Image:
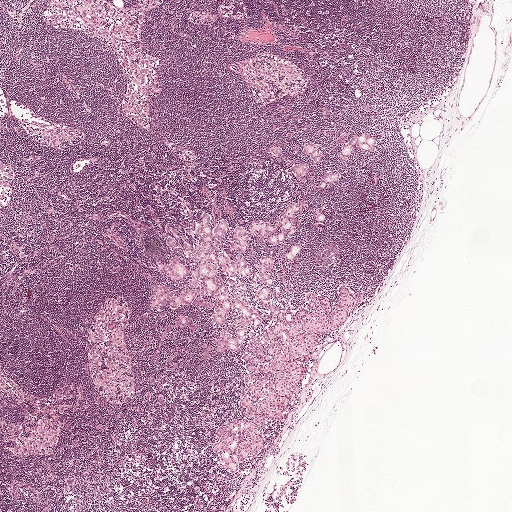
H&E-stained section of a sentinel lymph node (breast cancer), from a whole-slide image, viewed at about 2.5×: the field is about 2.0 mm across.
Question:
Describe where the metastatic carcinoma lies in this crop.
Answer:
Seven metastatic tumour regions, each outlined as a closed clockwise path in crop pixels (x, y), largest first: region 1: (295, 204), (299, 232), (271, 254), (270, 304), (289, 312), (314, 292), (330, 309), (339, 289), (365, 294), (295, 360), (283, 421), (263, 427), (264, 450), (236, 472), (220, 468), (215, 432), (246, 414), (248, 372), (210, 341), (234, 318), (229, 317), (222, 327), (214, 326), (211, 297), (149, 306), (154, 286), (188, 283), (161, 267), (195, 266), (164, 236), (194, 248), (201, 216), (227, 218), (223, 251), (240, 224), (251, 261), (266, 247), (247, 223), (274, 224); region 2: (368, 131), (372, 132), (380, 141), (377, 153), (367, 153), (355, 148), (350, 157), (345, 160), (342, 160), (339, 152), (352, 136); region 3: (301, 161), (309, 165), (309, 174), (303, 183), (298, 182), (289, 171), (291, 165); region 4: (310, 141), (320, 147), (323, 157), (322, 163), (314, 163), (308, 154), (301, 150), (304, 145); region 5: (297, 242), (303, 246), (303, 250), (295, 260), (292, 261), (286, 260), (281, 257), (293, 243); region 6: (331, 170), (341, 173), (342, 176), (336, 182), (329, 182), (324, 188), (319, 185), (322, 175); region 7: (276, 146), (280, 147), (281, 149), (283, 150), (283, 152), (281, 157), (272, 155), (268, 152), (267, 150), (268, 147).
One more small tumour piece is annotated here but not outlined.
About 10% of this field is tumour.

Image:
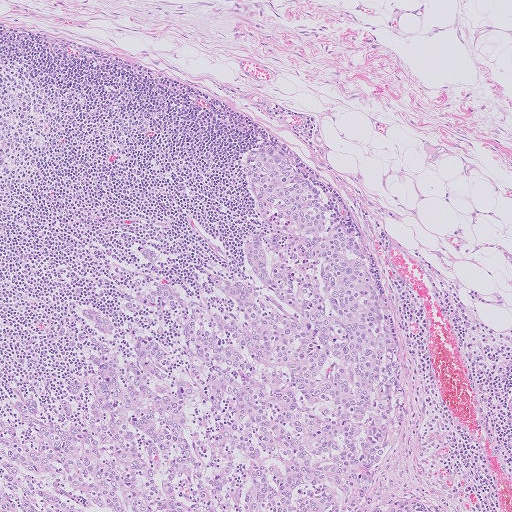
H&E-stained section of a sentinel lymph node (breast cancer), from a whole-slide image, viewed at about 5×: the field is about 1.0 mm across.
Question:
Describe where the metastatic carcinoma lies in this crop.
Answer:
One metastatic tumour region; its boundary, reduced to 23 corners and listed clockwise: (261, 146), (320, 177), (370, 249), (403, 396), (361, 506), (450, 511), (0, 511), (5, 400), (21, 387), (50, 405), (88, 366), (76, 335), (95, 327), (77, 314), (121, 317), (153, 272), (139, 245), (233, 308), (211, 273), (244, 278), (244, 235), (266, 232), (240, 168).
Tumour covers about 35% of the frame.

Image:
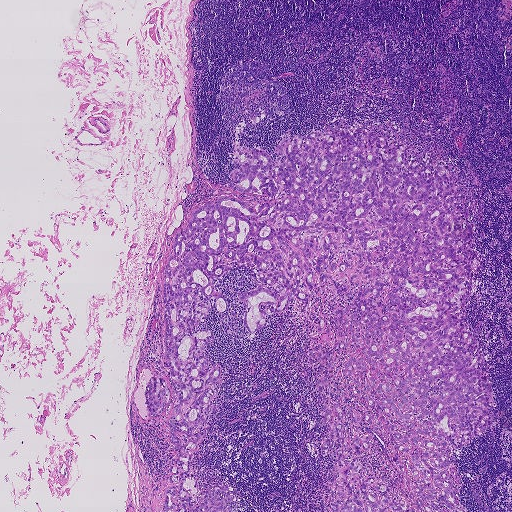
A 1.9-mm field of an H&E-stained sentinel lymph node from a breast-cancer patient (whole-slide image), shown at about 2.5×.
Question:
Describe where the metastatic carcinoma lies in this crop.
Answer:
The outlined metastatic tumour's edge, as a closed clockwise path of 24 points: (360, 128), (421, 164), (458, 167), (481, 263), (462, 323), (492, 391), (490, 425), (448, 456), (467, 511), (163, 511), (179, 403), (170, 389), (153, 418), (144, 393), (153, 376), (172, 383), (162, 275), (194, 209), (225, 196), (256, 204), (226, 184), (235, 140), (273, 160), (285, 131).
About 40% of this field is tumour.

Image:
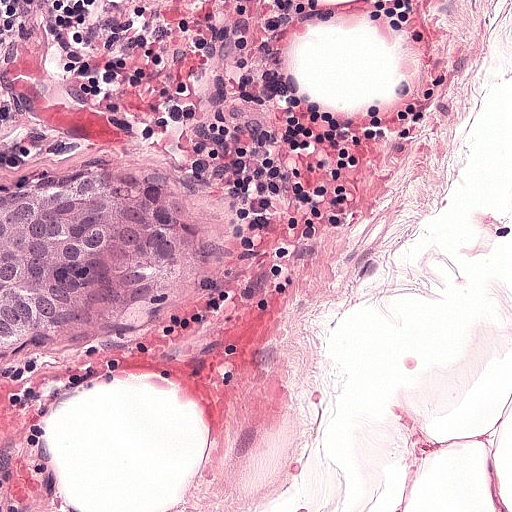
Lymph node section stained with H&E, from a whole-slide image of a breast-cancer sentinel node. Magnification about 20×, about 0.25 mm across the frame.
Question:
Describe where the metastatic carcinoma lies in this crop.
Answer:
The outlined metastatic tumour's edge, as a closed clockwise path of 9 points: (147, 164), (178, 177), (191, 194), (191, 212), (147, 296), (0, 358), (0, 180), (66, 186), (119, 166).
About 10% of the image area is annotated as tumour.